Question: 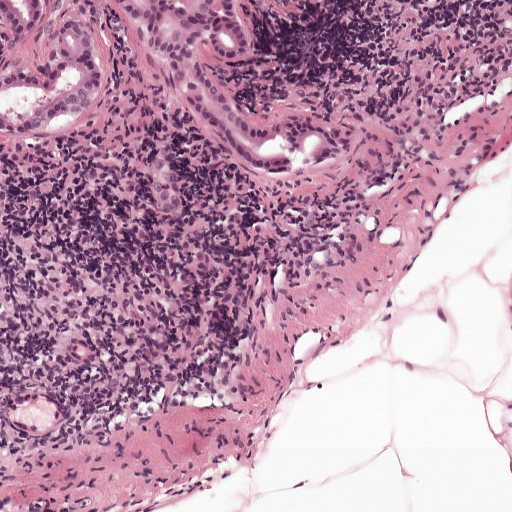
H&E-stained section of a sentinel lymph node (breast cancer), from a whole-slide image, viewed at about 10×: the field is about 0.5 mm across.
About how much of this crop is taken up by metastatic carcinoma?

Choices:
 (A) about 25% to 45%
 (B) none: no tumour is outlined
 (C) about 5% or less
 (D) about 50% or more
 (E) about 10% to 20%

Answer: (E) about 10% to 20%
About 15% of the field is tumour.
One metastatic tumour region; its boundary, reduced to 14 corners and listed clockwise: (0, 0), (252, 0), (258, 50), (232, 72), (252, 111), (347, 124), (340, 180), (278, 178), (223, 140), (183, 98), (130, 64), (92, 112), (40, 139), (0, 137).